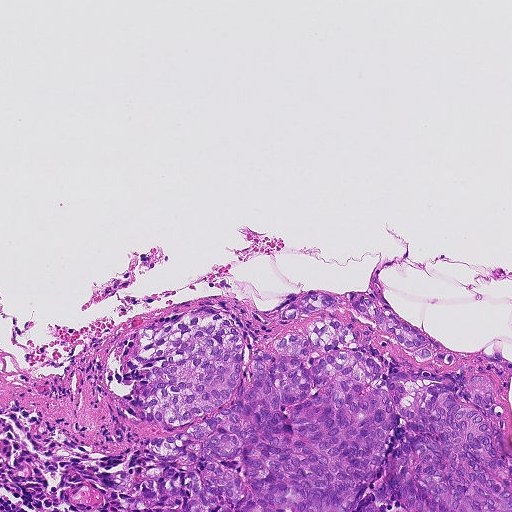
A 0.46-mm field of an H&E-stained sentinel lymph node from a breast-cancer patient (whole-slide image), shown at about 10×.
Question: Is any metastatic breast cancer visible in this crop?
Answer: Yes.
Outlines of two tumour regions, largest first (closed clockwise paths, crop pixels): region 1: (204, 307), (272, 354), (274, 338), (328, 318), (384, 374), (486, 378), (511, 453), (511, 511), (142, 511), (114, 492), (113, 474), (141, 476), (150, 461), (145, 438), (190, 423), (164, 429), (124, 410), (136, 384), (122, 375), (137, 333); region 2: (311, 291), (336, 295), (352, 292), (368, 294), (404, 322), (440, 344), (442, 352), (450, 352), (456, 356), (455, 364), (447, 366), (432, 362), (424, 364), (416, 360), (392, 337), (356, 316), (340, 310), (333, 314), (316, 310), (283, 326), (276, 322), (276, 314).
About 25% of the image area is annotated as tumour.